Image:
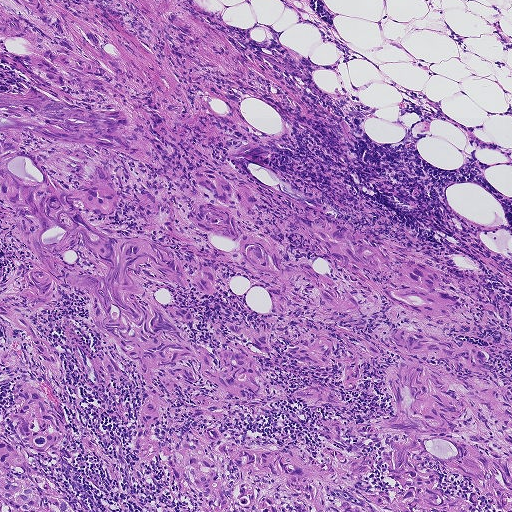
Lymph node section stained with H&E, from a whole-slide image of a breast-cancer sentinel node. Magnification about 5×, about 0.93 mm across the frame.
Question:
Is there metastatic carcinoma in this field?
Answer:
Yes.
Tumour region outline (a closed clockwise path, crop pixels): (0, 0), (39, 0), (72, 54), (114, 56), (124, 111), (172, 162), (250, 189), (271, 216), (304, 205), (437, 268), (487, 301), (511, 340), (489, 360), (511, 372), (511, 511), (120, 510), (104, 505), (110, 484), (85, 450), (34, 462), (76, 508), (0, 511).
The annotated tumour makes up about 65% of the crop.

Image:
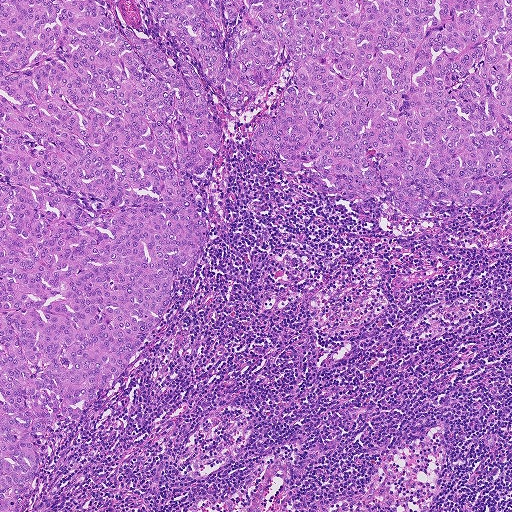
This is a crop of a whole-slide image: an H&E-stained breast-cancer sentinel lymph node section at roughly 5× magnification (the crop spans about 0.93 mm).
Question:
Is there metastatic carcinoma in this field?
Answer:
Yes.
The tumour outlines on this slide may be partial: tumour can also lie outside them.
The outlined metastatic tumour's edge, as a closed clockwise path of 23 points: (0, 0), (511, 0), (511, 196), (488, 206), (433, 198), (413, 214), (381, 191), (329, 193), (313, 166), (289, 172), (252, 148), (289, 57), (239, 110), (196, 66), (221, 143), (192, 179), (207, 230), (192, 275), (176, 275), (109, 389), (38, 432), (24, 509), (0, 511).
About 50% of the image area is annotated as tumour.

Image:
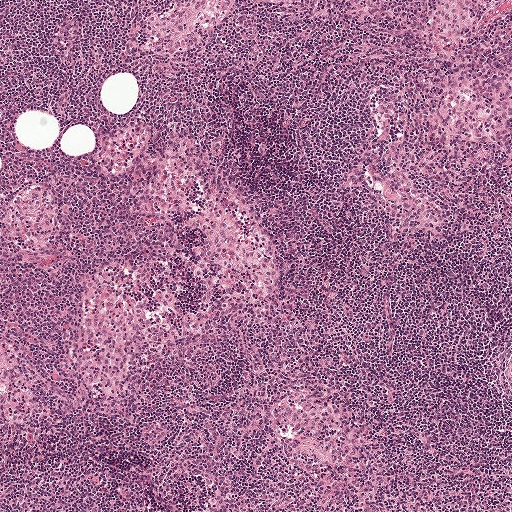
H&E-stained section of a sentinel lymph node (breast cancer), from a whole-slide image, viewed at about 5×: the field is about 1 mm across.
Question:
Is there metastatic carcinoma in this field?
Answer:
No, this field holds no outlined metastasis.

Image:
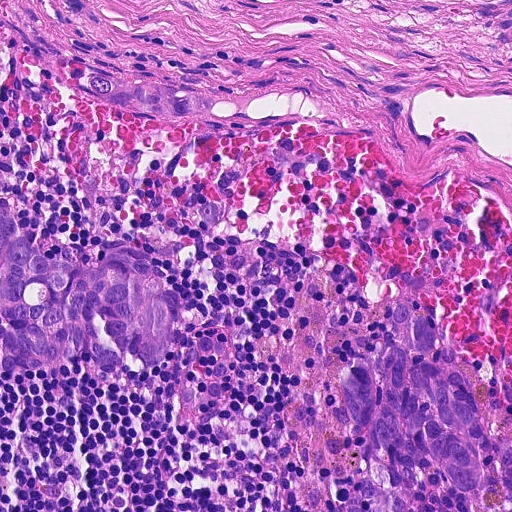
Lymph node section stained with H&E, from a whole-slide image of a breast-cancer sentinel node. Magnification about 20×, about 0.23 mm across the frame.
Question:
Is there metastatic carcinoma in this field?
Answer:
Yes.
Boundaries of three metastatic tumour regions, simplified and listed clockwise, largest first: region 1: (402, 298), (433, 316), (474, 375), (476, 410), (486, 425), (511, 436), (511, 511), (344, 511), (325, 438), (342, 379), (396, 332); region 2: (0, 195), (14, 203), (18, 222), (40, 254), (78, 261), (113, 246), (132, 244), (164, 262), (181, 318), (178, 337), (158, 368), (138, 370), (84, 352), (10, 370), (0, 367); region 3: (90, 76), (101, 78), (123, 86), (144, 84), (177, 90), (198, 98), (205, 106), (195, 112), (172, 114), (126, 112), (106, 104), (91, 86).
About 20% of this field is tumour.